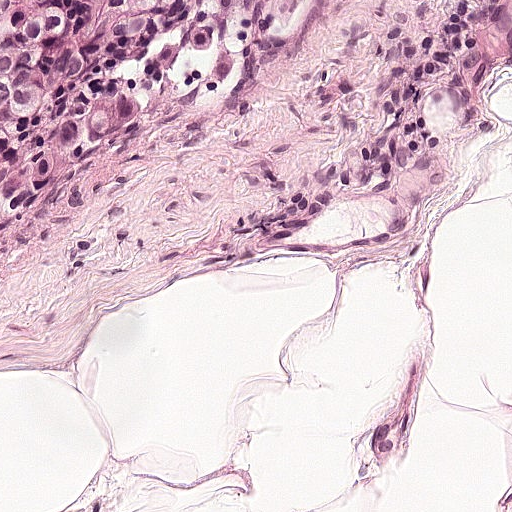
A 0.25-mm field of an H&E-stained sentinel lymph node from a breast-cancer patient (whole-slide image), shown at about 20×.
Tumour region outline (a closed clockwise path, crop pixels): (0, 0), (188, 0), (166, 46), (164, 78), (174, 97), (100, 158), (61, 203), (0, 210).
The annotated tumour makes up about 10% of the crop.